Question: 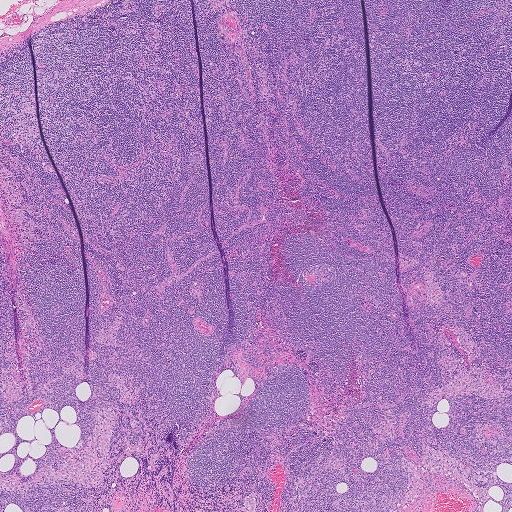
About what magnification does this crop show?

Choices:
 (A) about 40×
 (B) about 2.5×
 (C) about 20×
 (D) about 10×
 (E) about 5×

Answer: (B) about 2.5×
A 2.0-mm field of an H&E-stained sentinel lymph node from a breast-cancer patient (whole-slide image), shown at about 2.5×.